Lymph node section stained with H&E, from a whole-slide image of a breast-cancer sentinel node. Magnification about 5×, about 1 mm across the frame.
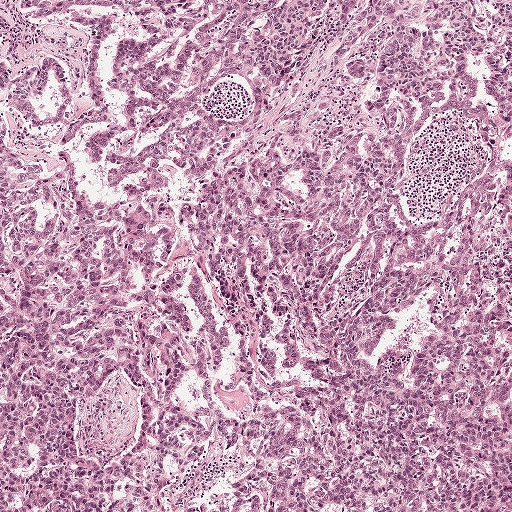
This field holds annotated metastatic tumour.
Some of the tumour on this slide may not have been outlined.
Tumour region outline (a closed clockwise path, crop pixels): (511, 316), (511, 511), (339, 511), (328, 488), (327, 462), (342, 416), (379, 390), (407, 382), (417, 354), (464, 324).
About 10% of the image area is annotated as tumour.